Image:
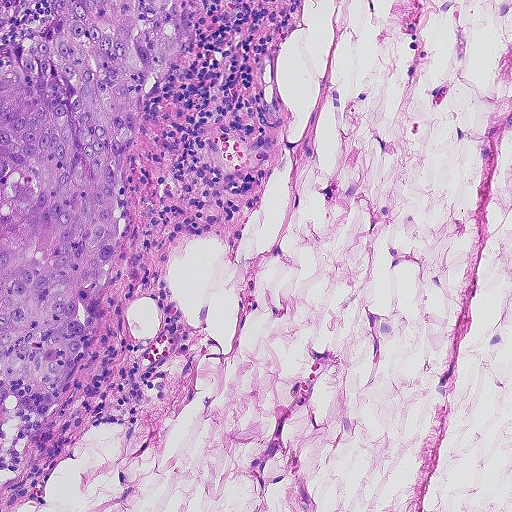
Lymph node section stained with H&E, from a whole-slide image of a breast-cancer sentinel node. Magnification about 10×, about 0.46 mm across the frame.
Question:
Which parts of this field are metastatic tumour? Answer with the outline of each region, in pixels.
Answer:
Tumour region outline (a closed clockwise path, crop pixels): (0, 0), (181, 0), (194, 43), (151, 99), (126, 153), (124, 222), (82, 363), (54, 409), (38, 415), (2, 380).
About 20% of the image area is annotated as tumour.